Question: 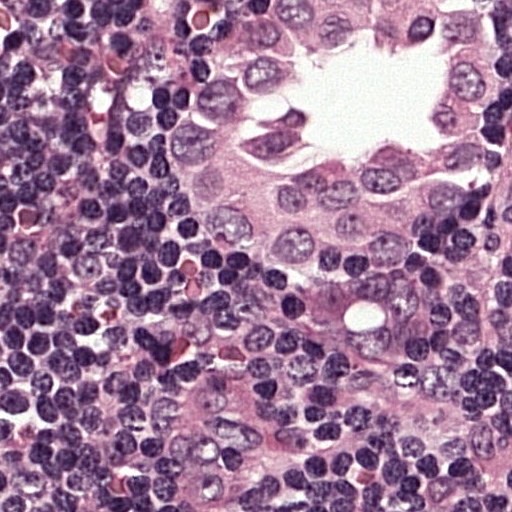
Which magnification is this H&E lymph node field most likely shown at?

Choices:
 (A) about 20×
 (B) about 5×
 (C) about 2.5×
 (D) about 40×
 (E) about 10×

Answer: (D) about 40×
Lymph node section stained with H&E, from a whole-slide image of a breast-cancer sentinel node. Magnification about 40×, about 0.12 mm across the frame.
Tumour region outline (a closed clockwise path, crop pixels): (233, 0), (511, 0), (511, 187), (420, 359), (337, 362), (210, 257), (162, 190), (157, 107).
The annotated tumour makes up about 40% of the crop.